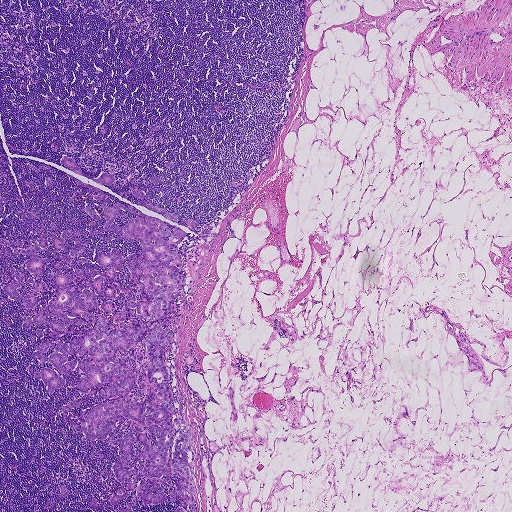
This is a crop of a whole-slide image: an H&E-stained breast-cancer sentinel lymph node section at roughly 2.5× magnification (the crop spans about 1.9 mm).
One annotated tumour region covers about 15% of the frame and lies mostly in its bottom left.
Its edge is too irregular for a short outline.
The annotated tumour makes up about 15% of the crop.